Lymph node section stained with H&E, from a whole-slide image of a breast-cancer sentinel node. Magnification about 40×, about 0.12 mm across the frame.
Image:
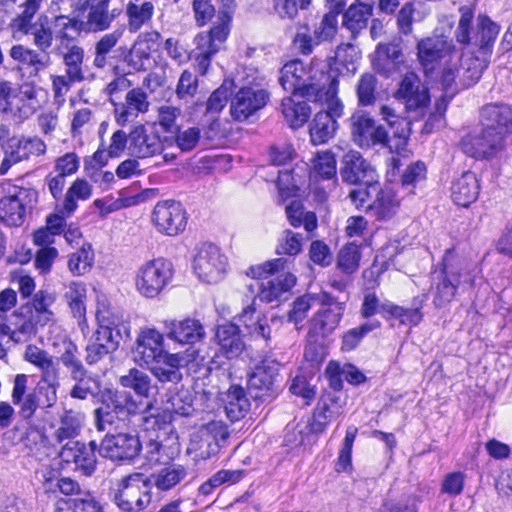
Question:
Where is the metastatic tumour in this field? Give each region's outline as (x, y) pixel points.
Answer:
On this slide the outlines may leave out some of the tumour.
Outlines of two tumour regions, largest first (closed clockwise paths, crop pixels): region 1: (476, 0), (511, 0), (511, 511), (84, 511), (193, 495), (265, 428); region 2: (19, 408), (60, 451), (76, 511), (0, 511), (0, 418).
The annotated tumour makes up about 35% of the crop.